Image:
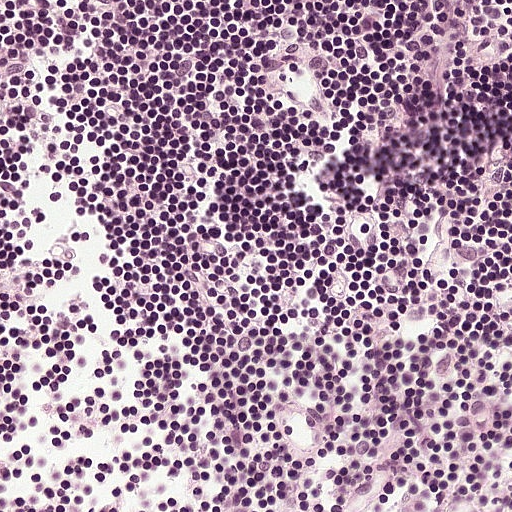
This is a crop of a whole-slide image: an H&E-stained breast-cancer sentinel lymph node section at roughly 20× magnification (the crop spans about 0.25 mm).
Question:
Is there metastatic carcinoma in this field?
Answer:
No: no metastatic tumour is outlined anywhere in this field.